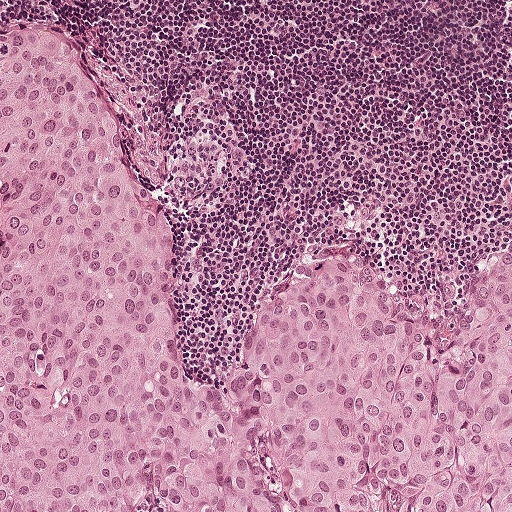
Lymph node section stained with H&E, from a whole-slide image of a breast-cancer sentinel node. Magnification about 10×, about 0.5 mm across the frame.
Metastatic tumour outline, simplified to 16 points and listed clockwise in crop pixels (x, y): (0, 20), (45, 22), (85, 54), (132, 172), (170, 214), (166, 313), (194, 372), (230, 379), (292, 261), (316, 241), (375, 254), (448, 338), (464, 263), (511, 241), (511, 511), (0, 511).
The annotated tumour makes up about 55% of the crop.